Image:
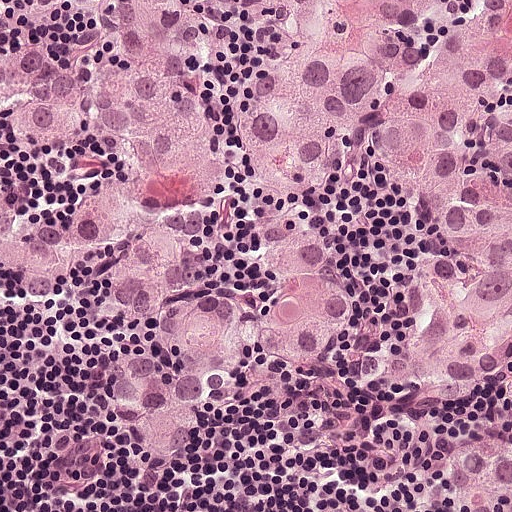
Lymph node section stained with H&E, from a whole-slide image of a breast-cancer sentinel node. Magnification about 20×, about 0.25 mm across the frame.
Question:
Show where the tumour is in this image.
Answer:
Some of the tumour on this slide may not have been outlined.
Boundaries of two metastatic tumour regions, simplified and listed clockwise, largest first: region 1: (0, 0), (511, 0), (511, 407), (505, 378), (439, 400), (358, 378), (412, 310), (404, 278), (455, 243), (364, 149), (313, 202), (362, 304), (340, 344), (254, 356), (178, 453), (152, 457), (109, 394), (156, 326), (95, 318), (114, 246), (56, 294), (5, 276); region 2: (483, 438), (511, 445), (511, 511), (463, 511), (447, 494), (441, 456).
The annotated tumour makes up about 70% of the crop.